Question: 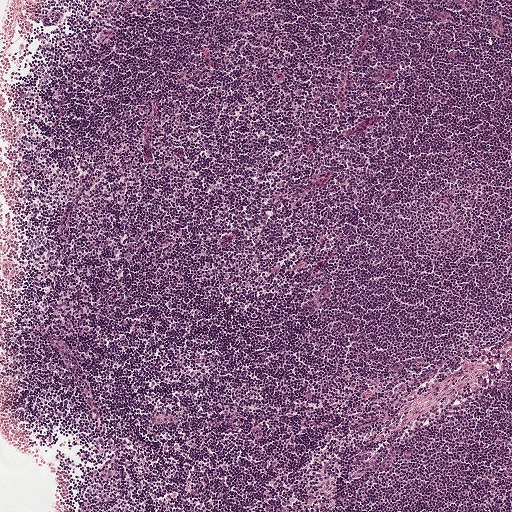
Which magnification is this H&E lymph node field most likely shown at?

Choices:
 (A) about 5×
 (B) about 10×
 (C) about 40×
 (D) about 20×
 (E) about 2.5×

Answer: (A) about 5×
Lymph node section stained with H&E, from a whole-slide image of a breast-cancer sentinel node. Magnification about 5×, about 1 mm across the frame.